Question: 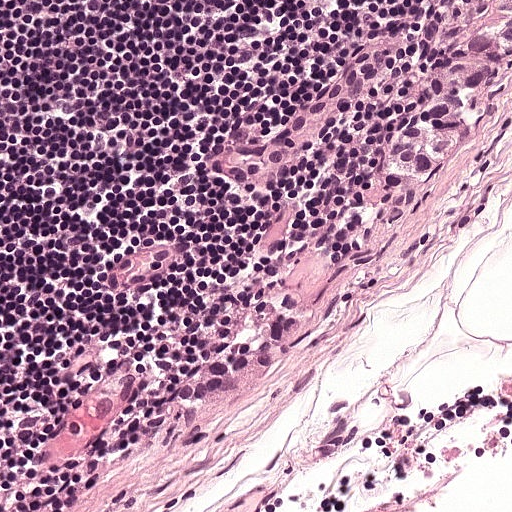
A 0.25-mm field of an H&E-stained sentinel lymph node from a breast-cancer patient (whole-slide image), shown at about 20×.
Roughly what share of this field is metastatic tumour?

Choices:
 (A) about 25% to 45%
 (B) about 50% or more
 (C) none: no tumour is outlined
 (D) about 10% to 20%
 (E) about 5% or less

Answer: (E) about 5% or less
About 5% of the field is tumour.
Metastatic tumour outline, simplified to 15 points and listed clockwise in crop pixels (x, y): (460, 0), (511, 0), (511, 89), (498, 104), (471, 157), (438, 200), (413, 222), (380, 223), (368, 220), (362, 208), (394, 130), (420, 88), (415, 85), (426, 76), (434, 42).